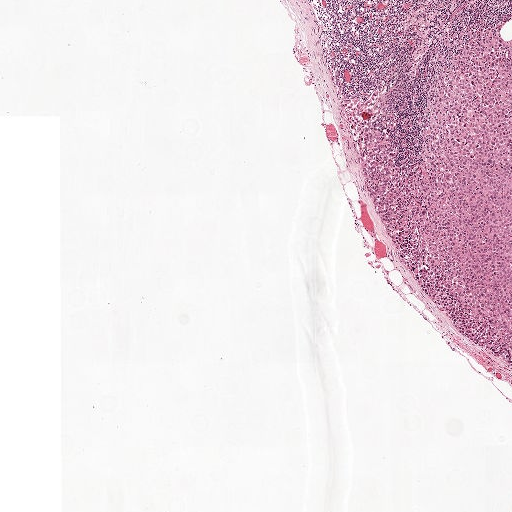
This is a crop of a whole-slide image: an H&E-stained breast-cancer sentinel lymph node section at roughly 2.5× magnification (the crop spans about 2.0 mm).
One metastatic tumour region; its boundary, reduced to 11 corners and listed clockwise: (511, 11), (511, 375), (463, 345), (386, 247), (338, 102), (365, 95), (386, 77), (397, 114), (418, 117), (450, 56), (488, 16).
The annotated tumour makes up about 15% of the crop.